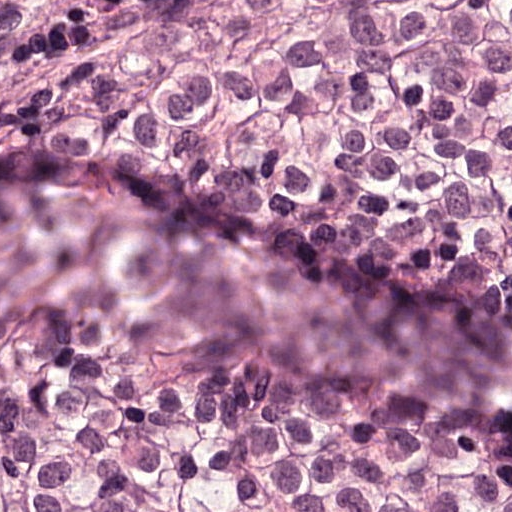
Lymph node section stained with H&E, from a whole-slide image of a breast-cancer sentinel node. Magnification about 40×, about 0.12 mm across the frame.
Metastatic tumour is annotated in this field.
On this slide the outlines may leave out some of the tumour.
Boundaries of two metastatic tumour regions, simplified and listed clockwise, largest first: region 1: (511, 0), (509, 270), (461, 289), (399, 287), (269, 220), (0, 165), (2, 138), (128, 64), (207, 26), (299, 1); region 2: (0, 451), (75, 463), (197, 465), (208, 471), (303, 483), (437, 511), (0, 511).
The annotated tumour makes up about 45% of the crop.